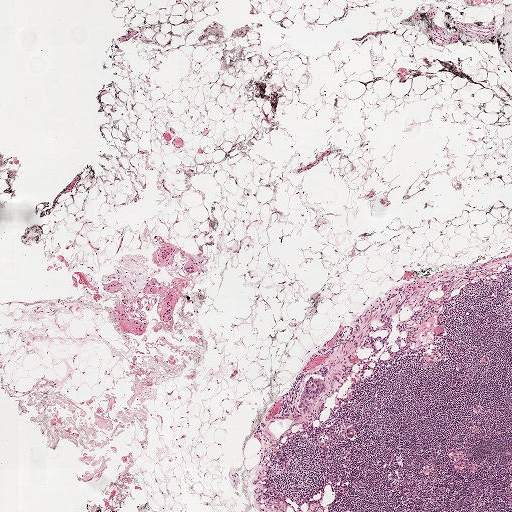
Lymph node section stained with H&E, from a whole-slide image of a breast-cancer sentinel node. Magnification about 2.5×, about 2.0 mm across the frame.
Question: Trace the edge of each tumour region in this crop, as (x, y) pixel points.
Answer: One metastatic tumour region; its boundary, reduced to 10 corners and listed clockwise: (329, 365), (328, 386), (326, 392), (316, 400), (311, 410), (306, 413), (299, 413), (300, 396), (308, 375), (321, 366).
Under 5% of the image area is annotated as tumour.

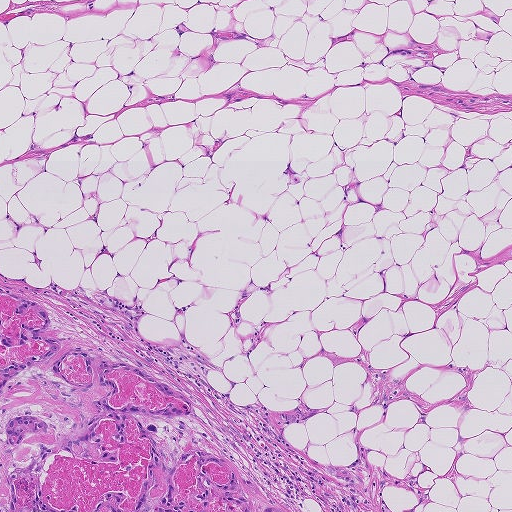
This is a crop of a whole-slide image: an H&E-stained breast-cancer sentinel lymph node section at roughly 5× magnification (the crop spans about 0.93 mm).
Question: Trace the edge of each tumour region in this crop, as (x, y) pixel points.
Answer: Metastatic tumour outline, simplified to 7 points and listed clockwise in crop pixels (x, y): (0, 285), (43, 305), (49, 328), (186, 397), (253, 492), (285, 510), (0, 511).
The annotated tumour makes up about 15% of the crop.

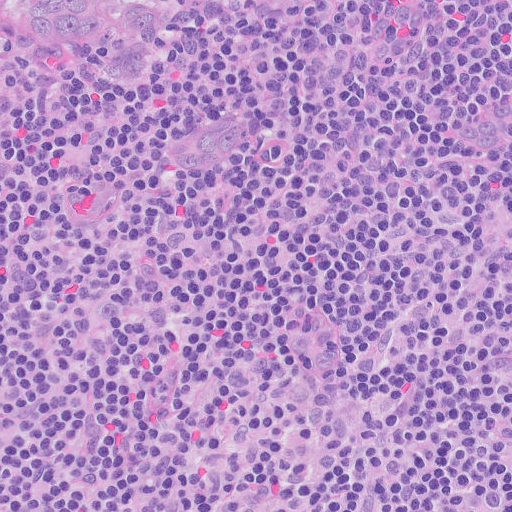
A 0.26-mm field of an H&E-stained sentinel lymph node from a breast-cancer patient (whole-slide image), shown at about 20×.
Question: Trace the edge of each tumour region in this crop, as (x, y) pixel points.
Answer: Boundaries of two metastatic tumour regions, simplified and listed clockwise, largest first: region 1: (0, 0), (299, 0), (194, 32), (164, 62), (128, 86), (42, 77), (0, 65); region 2: (233, 116), (244, 126), (240, 147), (228, 164), (209, 176), (186, 174), (166, 161), (172, 140), (212, 121).
About 5% of this field is tumour.

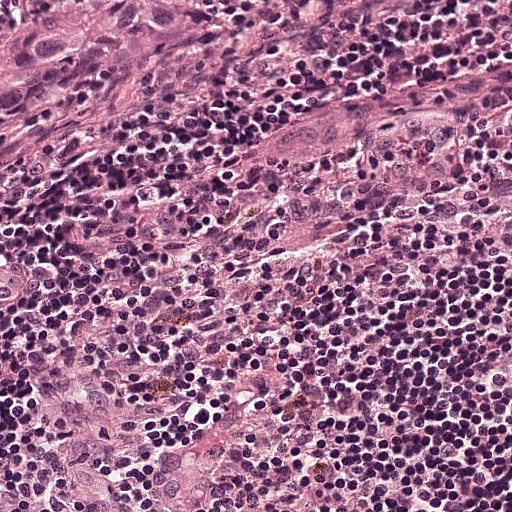
Lymph node section stained with H&E, from a whole-slide image of a breast-cancer sentinel node. Magnification about 20×, about 0.25 mm across the frame.
Question: Trace the edge of each tumour region in this crop, as (x, y) pixel points.
Answer: The outlined metastatic tumour's edge, as a closed clockwise path of 6 points: (0, 0), (313, 0), (225, 32), (161, 65), (131, 88), (2, 140).
About 10% of the image area is annotated as tumour.